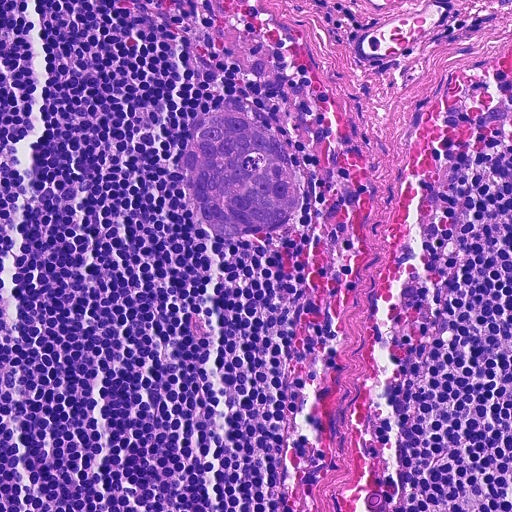
This is a crop of a whole-slide image: an H&E-stained breast-cancer sentinel lymph node section at roughly 20× magnification (the crop spans about 0.23 mm).
One metastatic tumour region; its boundary, reduced to 11 corners and listed clockwise: (201, 112), (236, 113), (270, 130), (282, 143), (295, 178), (297, 196), (280, 227), (246, 236), (212, 234), (188, 208), (180, 162).
About 5% of the image area is annotated as tumour.